Question: 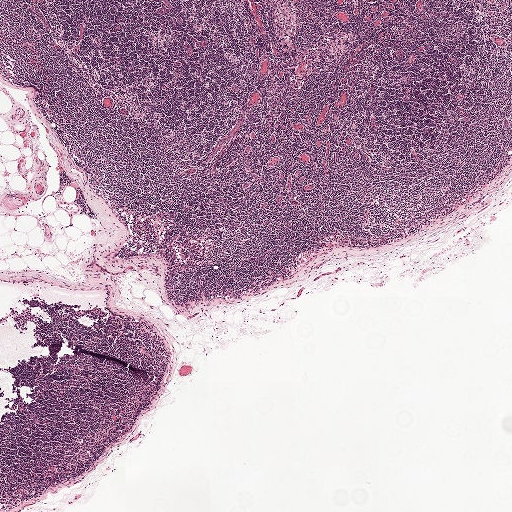
At roughly what magnification is this field shown?

Choices:
 (A) about 5×
 (B) about 10×
 (C) about 20×
 (D) about 2.5×
 (E) about 40×

Answer: (D) about 2.5×
H&E-stained section of a sentinel lymph node (breast cancer), from a whole-slide image, viewed at about 2.5×: the field is about 2.0 mm across.